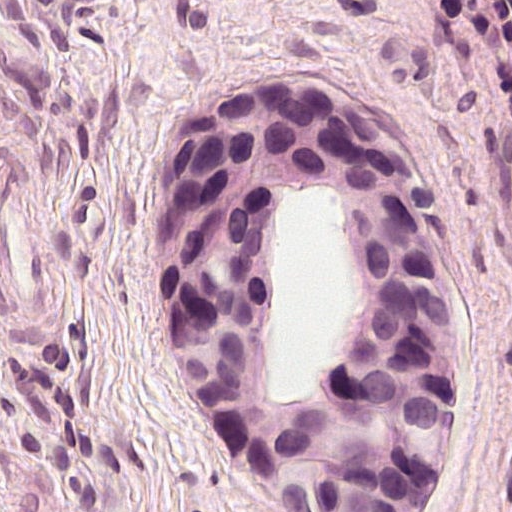
A 0.12-mm field of an H&E-stained sentinel lymph node from a breast-cancer patient (whole-slide image), shown at about 40×.
Outlines of two tumour regions, largest first (closed clockwise paths, crop pixels): region 1: (302, 83), (377, 106), (447, 189), (479, 328), (479, 408), (472, 450), (436, 511), (262, 511), (186, 439), (166, 392), (147, 183), (172, 128), (255, 86); region 2: (479, 0), (511, 0), (511, 49), (499, 33).
Region 1 encloses a non-tumour hole of about 15% of its area.
The annotated tumour makes up about 40% of the crop.